Question: 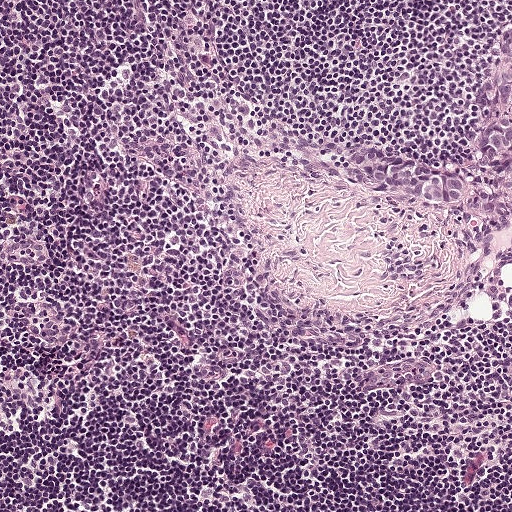
Lymph node section stained with H&E, from a whole-slide image of a breast-cancer sentinel node. Magnification about 10×, about 0.5 mm across the frame.
What fraction of the image area is metastatic tumour?

Choices:
 (A) about 50% or more
 (B) about 5% or less
 (C) about 10% to 20%
 (D) about 25% to 45%
 (E) none: no tumour is outlined

Answer: (B) about 5% or less
About 5% of the field is tumour.
Metastatic tumour outline, simplified to 16 points and listed clockwise in crop pixels (x, y): (511, 30), (511, 260), (491, 250), (493, 232), (499, 229), (486, 220), (410, 208), (359, 181), (349, 169), (349, 155), (367, 142), (390, 144), (448, 181), (454, 180), (474, 161), (478, 84).